Image:
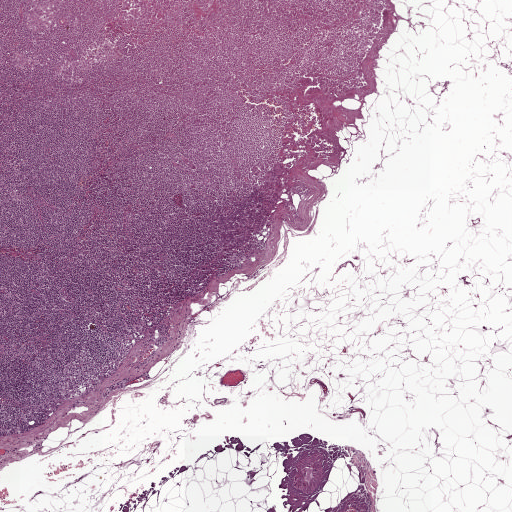
H&E-stained section of a sentinel lymph node (breast cancer), from a whole-slide image, viewed at about 2.5×: the field is about 2.0 mm across.
Question:
Where is the metastatic tumour in this field?
Answer:
Metastatic tumour outline, simplified to 21 points and listed clockwise in crop pixels (x, y): (277, 162), (284, 164), (285, 168), (284, 188), (277, 210), (273, 211), (269, 229), (266, 226), (258, 234), (258, 241), (238, 251), (223, 255), (219, 253), (207, 242), (200, 223), (222, 204), (226, 216), (234, 212), (232, 202), (252, 191), (258, 180).
Under 5% of the image area is annotated as tumour.

Image:
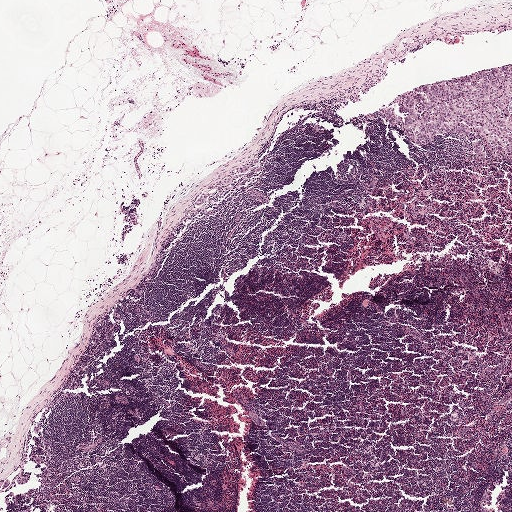
Lymph node section stained with H&E, from a whole-slide image of a breast-cancer sentinel node. Magnification about 2.5×, about 2.0 mm across the frame.
Question:
Where is the metastatic tumour in this field?
Answer:
Outlines of four tumour regions, largest first (closed clockwise paths, crop pixels): region 1: (511, 65), (511, 157), (495, 156), (484, 136), (474, 131), (470, 135), (455, 131), (435, 132), (432, 142), (426, 146), (412, 141), (400, 126), (389, 122), (384, 110), (388, 107), (406, 118), (406, 114), (400, 112), (401, 101), (413, 89), (427, 84), (461, 80), (482, 69); region 2: (475, 140), (482, 140), (485, 154), (484, 161), (478, 161), (473, 157), (470, 151), (472, 144); region 3: (257, 159), (260, 161), (260, 163), (257, 165), (251, 165), (250, 167), (251, 168), (253, 168), (260, 167), (261, 168), (261, 171), (259, 173), (256, 173), (249, 170), (245, 173), (242, 173), (238, 172), (238, 167); region 4: (209, 192), (210, 194), (210, 196), (208, 197), (206, 200), (204, 201), (203, 204), (197, 206), (193, 205), (193, 203), (195, 200), (202, 194).
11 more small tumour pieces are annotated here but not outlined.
About 5% of this field is tumour.

Image:
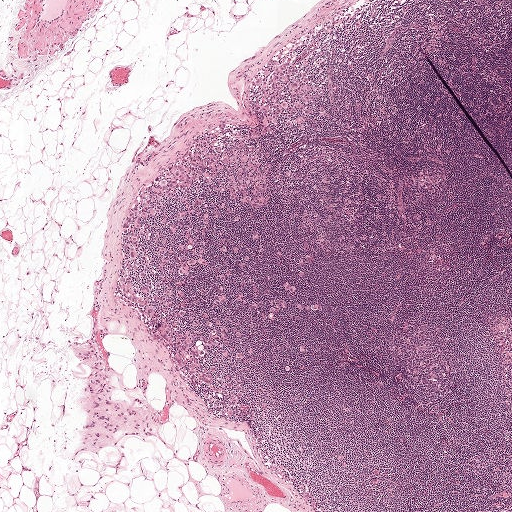
Lymph node section stained with H&E, from a whole-slide image of a breast-cancer sentinel node. Magnification about 2.5×, about 2.0 mm across the frame.
Question:
Where is the metastatic tumour in this field?
Answer:
Metastatic tumour outline, simplified to 19 points and listed clockwise in crop pixels (x, y): (290, 39), (333, 99), (318, 128), (279, 151), (257, 214), (274, 246), (310, 245), (308, 276), (327, 302), (302, 376), (266, 350), (243, 358), (255, 420), (203, 402), (115, 296), (117, 225), (211, 123), (247, 116), (257, 64).
About 15% of the image area is annotated as tumour.

Image:
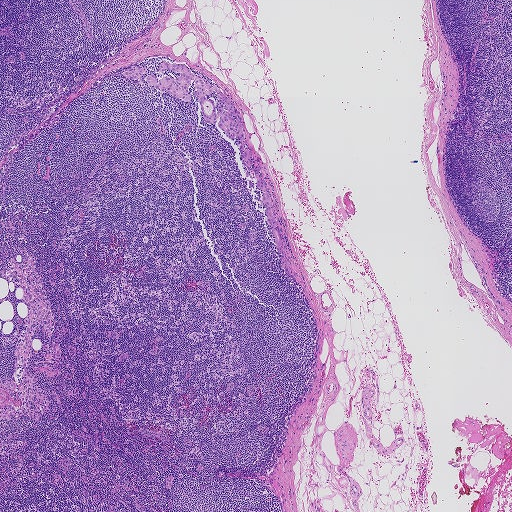
A 1.9-mm field of an H&E-stained sentinel lymph node from a breast-cancer patient (whole-slide image), shown at about 2.5×.
Question:
Where is the metastatic tumour in this field?
Answer:
Metastatic tumour outline, simplified to 40 points and listed clockwise in crop pixels (x, y): (164, 59), (184, 64), (195, 77), (199, 74), (206, 84), (215, 84), (237, 109), (245, 149), (251, 149), (255, 165), (262, 166), (259, 177), (267, 187), (296, 281), (281, 265), (254, 166), (250, 172), (243, 166), (236, 145), (239, 139), (227, 137), (218, 118), (212, 124), (205, 120), (191, 95), (197, 90), (195, 80), (187, 88), (187, 101), (152, 87), (146, 75), (141, 76), (144, 82), (121, 73), (133, 66), (157, 75), (158, 83), (161, 77), (180, 74), (159, 71).
Tumour covers under 5% of the frame.